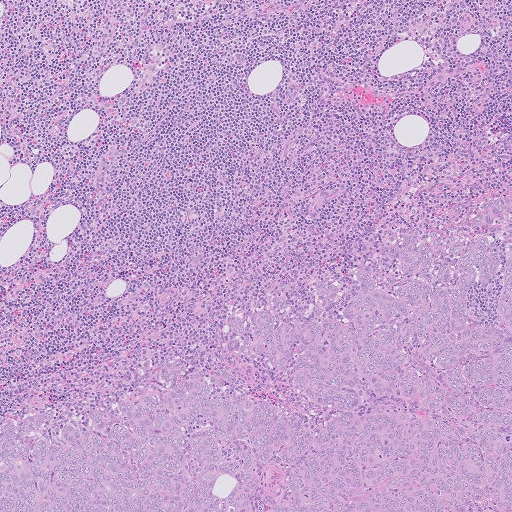
Lymph node section stained with H&E, from a whole-slide image of a breast-cancer sentinel node. Magnification about 5×, about 1.0 mm across the frame.
Tumour region outline (a closed clockwise path, crop pixels): (511, 192), (511, 511), (0, 511), (0, 426), (73, 417), (176, 353), (270, 402), (302, 399), (231, 351), (226, 320), (271, 297), (299, 311), (348, 267), (434, 218).
The annotated tumour makes up about 40% of the crop.